Question: 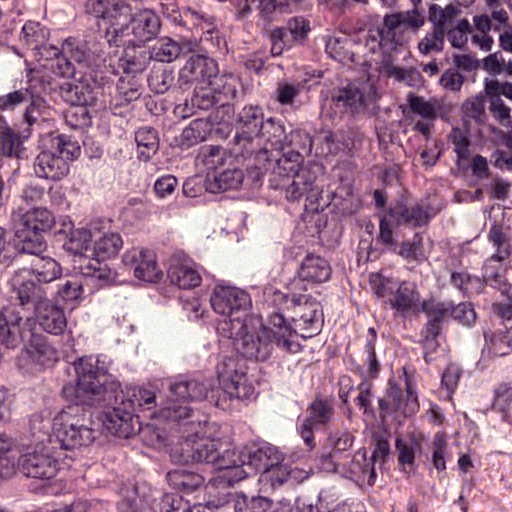
At roughly what magnification is this field shown?

Choices:
 (A) about 2.5×
 (B) about 5×
 (C) about 20×
 (D) about 10×
 (E) about 40×

Answer: (E) about 40×
H&E-stained section of a sentinel lymph node (breast cancer), from a whole-slide image, viewed at about 40×: the field is about 0.12 mm across.
Metastatic tumour outline, simplified to 12 points and listed clockwise in crop pixels (x, y): (0, 0), (279, 0), (321, 29), (362, 104), (374, 201), (324, 317), (280, 376), (277, 401), (318, 442), (390, 476), (407, 511), (0, 511).
Tumour covers about 65% of the frame.